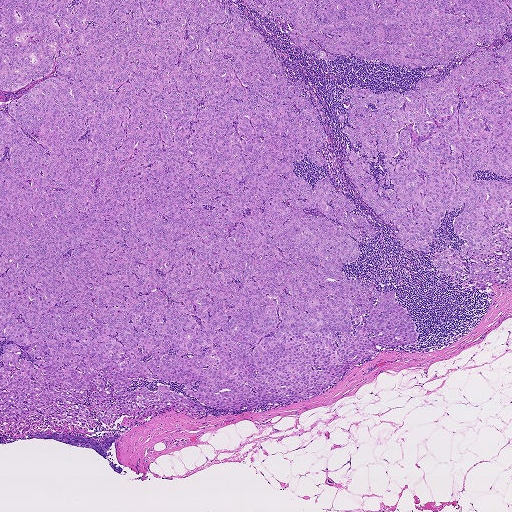
H&E-stained section of a sentinel lymph node (breast cancer), from a whole-slide image, viewed at about 2.5×: the field is about 1.9 mm across.
This field holds annotated metastatic tumour.
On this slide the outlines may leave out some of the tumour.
Outlines of two tumour regions, largest first (closed clockwise paths, crop pixels): region 1: (0, 0), (222, 0), (318, 108), (326, 164), (307, 152), (293, 170), (313, 191), (328, 178), (375, 229), (350, 236), (360, 253), (341, 271), (394, 292), (416, 343), (378, 344), (292, 403), (214, 408), (180, 383), (145, 377), (128, 389), (166, 385), (207, 414), (2, 435); region 2: (244, 0), (511, 0), (511, 281), (482, 290), (433, 264), (467, 244), (453, 229), (464, 205), (446, 210), (429, 251), (405, 250), (344, 164), (347, 150), (367, 158), (343, 132), (354, 129), (346, 87), (403, 92), (439, 81), (476, 51), (434, 76), (322, 59), (290, 41), (286, 19).
About 70% of the image area is annotated as tumour.